Lymph node section stained with H&E, from a whole-slide image of a breast-cancer sentinel node. Magnification about 5×, about 0.93 mm across the frame.
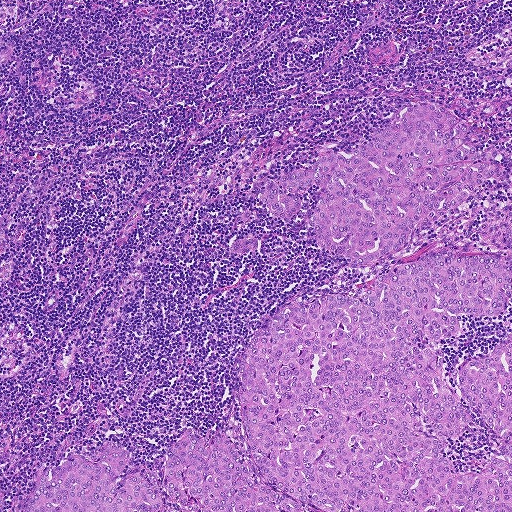
This field holds annotated metastatic tumour.
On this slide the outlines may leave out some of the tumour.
Boundaries of four metastatic tumour regions, simplified and listed clockwise, largest first: region 1: (511, 230), (511, 295), (498, 315), (460, 313), (458, 334), (443, 338), (441, 376), (472, 421), (445, 438), (451, 470), (482, 474), (507, 460), (452, 373), (511, 332), (511, 511), (328, 511), (261, 473), (238, 393), (257, 328), (297, 300), (350, 296), (440, 248), (509, 252); region 2: (434, 100), (466, 124), (461, 143), (494, 150), (505, 171), (416, 226), (399, 250), (356, 266), (323, 246), (309, 224), (321, 194), (317, 183), (293, 194), (303, 199), (302, 206), (290, 224), (278, 220), (258, 194), (265, 182), (309, 169), (326, 150), (352, 154), (397, 110); region 3: (194, 428), (197, 434), (227, 435), (249, 468), (280, 493), (314, 511), (176, 511), (180, 508), (178, 502), (166, 486), (164, 460), (178, 436), (188, 429); region 4: (114, 442), (125, 449), (130, 462), (114, 482), (139, 471), (162, 498), (160, 511), (21, 511), (45, 469), (74, 454), (92, 456).
About 35% of the image area is annotated as tumour.